Question: 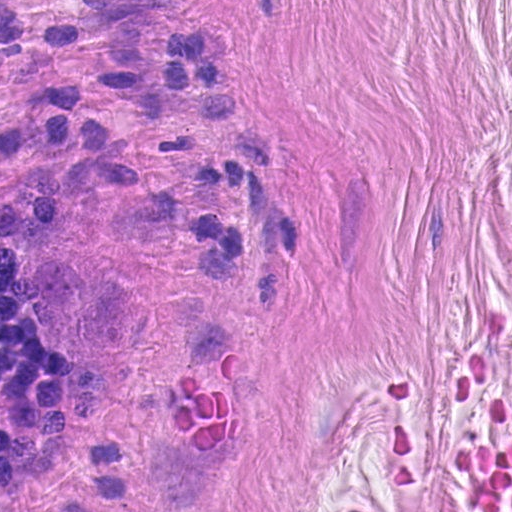
About what magnification does this crop show?

Choices:
 (A) about 2.5×
 (B) about 20×
 (C) about 5×
 (D) about 40×
 (E) about 10×

Answer: (D) about 40×
Lymph node section stained with H&E, from a whole-slide image of a breast-cancer sentinel node. Magnification about 40×, about 0.12 mm across the frame.
One metastatic tumour region; its boundary, reduced to 12 corners and listed clockwise: (48, 238), (96, 261), (141, 291), (153, 313), (153, 338), (141, 361), (119, 375), (71, 361), (52, 345), (38, 322), (27, 272), (29, 247).
Tumour covers about 5% of the frame.